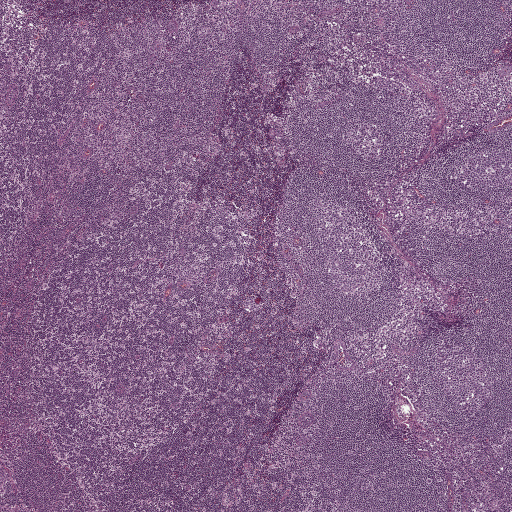
H&E-stained section of a sentinel lymph node (breast cancer), from a whole-slide image, viewed at about 2.5×: the field is about 2.0 mm across.